A 0.25-mm field of an H&E-stained sentinel lymph node from a breast-cancer patient (whole-slide image), shown at about 20×.
Question: 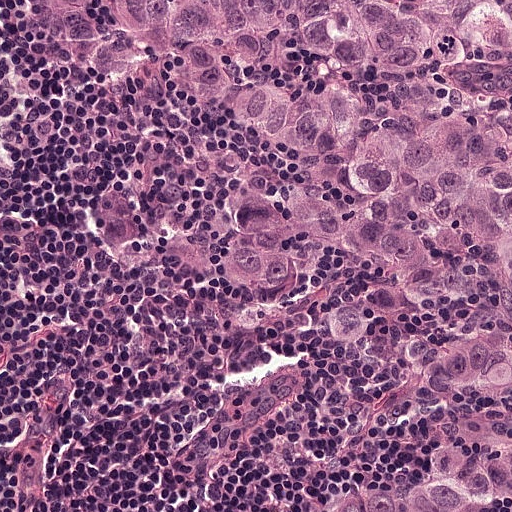
Roughly what share of this field is metastatic tumour?

Choices:
 (A) about 50% or more
 (B) about 10% to 20%
 (C) about 25% to 45%
 (D) about 5% or less
 (E) none: no tumour is outlined

Answer: (A) about 50% or more
About 65% of the field is tumour.
One metastatic tumour region; its boundary, reduced to 11 corners and listed clockwise: (511, 0), (511, 511), (357, 511), (324, 471), (293, 388), (222, 328), (196, 244), (165, 189), (108, 121), (54, 81), (2, 4).